A 0.25-mm field of an H&E-stained sentinel lymph node from a breast-cancer patient (whole-slide image), shown at about 20×.
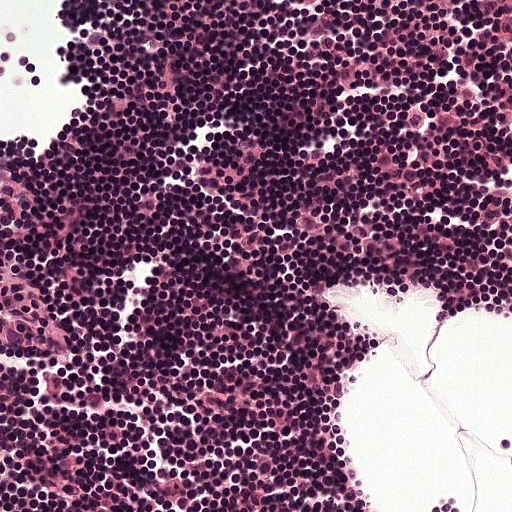
Question: Is there metastatic carcinoma in this field?
Answer: No: no metastatic tumour is outlined anywhere in this field.